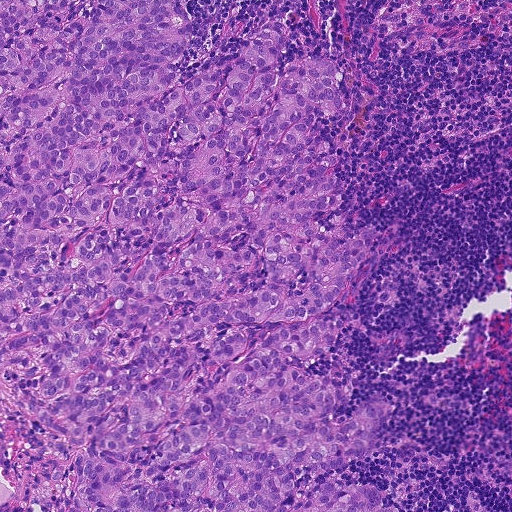
A 0.46-mm field of an H&E-stained sentinel lymph node from a breast-cancer patient (whole-slide image), shown at about 10×.
Question: Trace the edge of each tumour region in this crop, as (x, y) pixel points.
Answer: One metastatic tumour region; its boundary, reduced to 22 corners and listed clockwise: (0, 0), (177, 0), (193, 26), (180, 80), (242, 18), (291, 34), (280, 67), (342, 69), (347, 104), (315, 124), (342, 160), (342, 243), (402, 223), (339, 350), (342, 412), (378, 390), (392, 429), (340, 472), (402, 511), (56, 511), (72, 456), (11, 382).
About 65% of the image area is annotated as tumour.